This is a crop of a whole-slide image: an H&E-stained breast-cancer sentinel lymph node section at roughly 10× magnification (the crop spans about 0.5 mm).
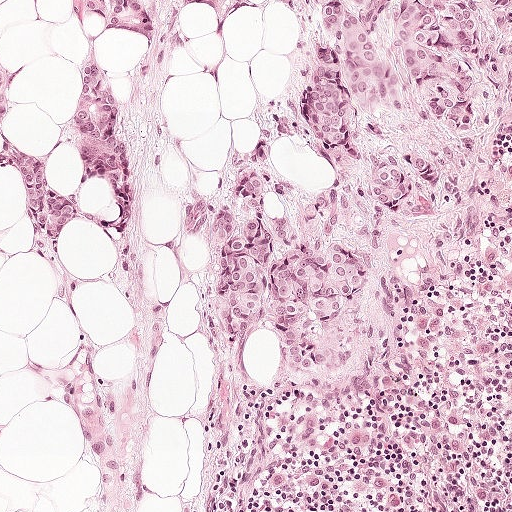
Outlines of three tumour regions, largest first (closed clockwise paths, crop pixels): region 1: (511, 0), (511, 226), (464, 261), (406, 253), (406, 321), (330, 389), (277, 374), (276, 328), (222, 321), (171, 228), (233, 178), (262, 130), (262, 110), (286, 84), (277, 2); region 2: (76, 0), (256, 0), (260, 13), (224, 22), (193, 6), (171, 33), (132, 26), (104, 37), (103, 59), (110, 94), (140, 187), (140, 216), (130, 231), (110, 230), (75, 215), (60, 246), (50, 254), (31, 252), (26, 194), (18, 177), (0, 176), (0, 145), (11, 137), (44, 154), (51, 181), (75, 188), (82, 204), (96, 213), (116, 212), (118, 183), (104, 178), (83, 188), (82, 154), (58, 138), (59, 125), (74, 114), (80, 102), (83, 59), (90, 46); region 3: (0, 56), (12, 64), (15, 75), (13, 110), (6, 116), (1, 118).
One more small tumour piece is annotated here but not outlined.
The annotated tumour makes up about 40% of the crop.